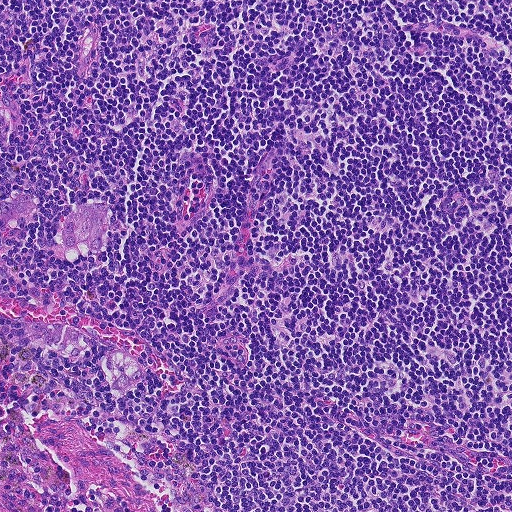
H&E-stained section of a sentinel lymph node (breast cancer), from a whole-slide image, viewed at about 10×: the field is about 0.46 mm across.
Boundaries of four metastatic tumour regions, simplified and listed clockwise, largest first: region 1: (0, 318), (8, 322), (42, 322), (74, 329), (87, 339), (94, 354), (108, 362), (115, 353), (130, 356), (144, 364), (142, 380), (131, 393), (114, 397), (103, 367), (92, 355), (82, 362), (66, 360), (54, 349), (0, 333); region 2: (103, 202), (110, 204), (109, 222), (101, 236), (96, 253), (62, 256), (59, 240), (60, 224), (72, 212), (87, 205); region 3: (20, 190), (34, 194), (34, 212), (0, 238), (0, 201); region 4: (0, 99), (3, 101), (10, 116), (7, 133), (0, 141).
The annotated tumour makes up about 5% of the crop.